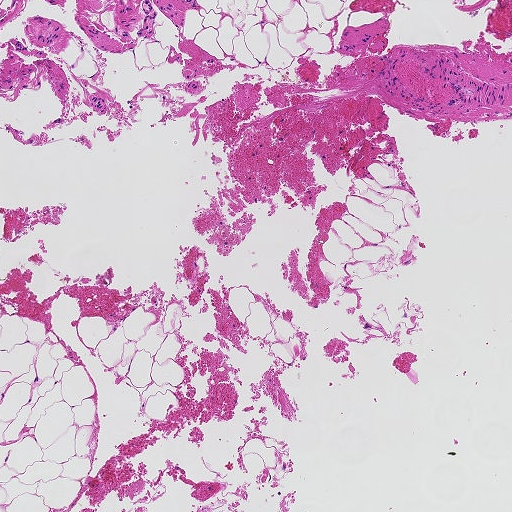
A 0.93-mm field of an H&E-stained sentinel lymph node from a breast-cancer patient (whole-slide image), shown at about 5×.
Question: Is any metastatic breast cancer visible in this crop?
Answer: No: no metastatic tumour is outlined anywhere in this field.